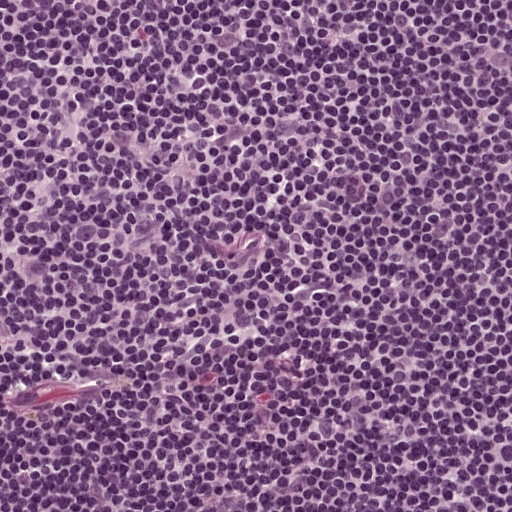
H&E-stained section of a sentinel lymph node (breast cancer), from a whole-slide image, viewed at about 20×: the field is about 0.25 mm across.